A 1-mm field of an H&E-stained sentinel lymph node from a breast-cancer patient (whole-slide image), shown at about 5×.
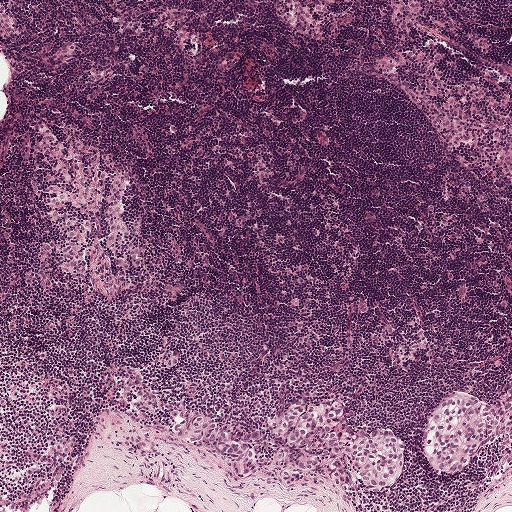
Question: Does this lymph node field contain metastatic tumour?
Answer: Yes.
Boundaries of three metastatic tumour regions, simplified and listed clockwise, largest first: region 1: (322, 395), (347, 404), (353, 429), (385, 429), (404, 438), (404, 465), (389, 490), (375, 492), (362, 487), (354, 493), (343, 492), (326, 461), (310, 471), (297, 486), (287, 488), (278, 482), (273, 467), (270, 421), (276, 412), (302, 396); region 2: (511, 385), (511, 466), (500, 463), (503, 448), (496, 436), (474, 462), (455, 474), (442, 475), (427, 467), (424, 442), (429, 418), (442, 395), (462, 389), (490, 402), (505, 397), (507, 388); region 3: (204, 409), (233, 429), (259, 427), (260, 439), (251, 442), (254, 443), (260, 457), (258, 471), (247, 474), (237, 474), (232, 465), (222, 456), (189, 443), (175, 434), (172, 429), (175, 420).
About 5% of the image area is annotated as tumour.